Image:
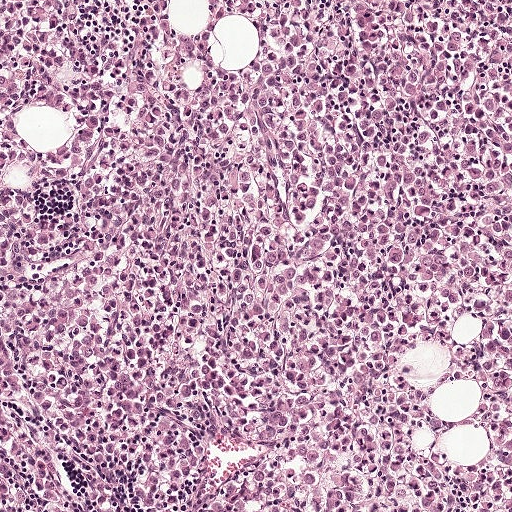
This is a crop of a whole-slide image: an H&E-stained breast-cancer sentinel lymph node section at roughly 10× magnification (the crop spans about 0.5 mm).
Question:
Where is the metastatic tumour in this field? Give each region's outline as (x, y) pixel points.
Answer:
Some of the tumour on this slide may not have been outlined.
Metastatic tumour outline, simplified to 14 points and listed clockwise in crop pixels (x, y): (181, 211), (254, 231), (266, 246), (321, 251), (358, 276), (390, 346), (400, 426), (452, 475), (450, 511), (116, 511), (36, 391), (24, 348), (30, 298), (104, 216).
The annotated tumour makes up about 35% of the crop.